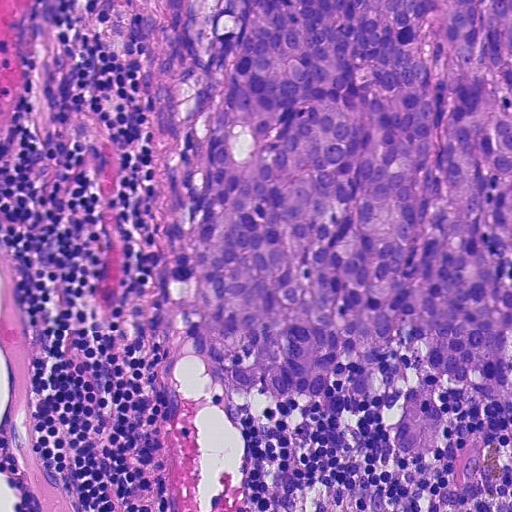
This is a crop of a whole-slide image: an H&E-stained breast-cancer sentinel lymph node section at roughly 20× magnification (the crop spans about 0.23 mm).
Metastatic tumour outline, simplified to 13 points and listed clockwise in crop pixels (x, y): (511, 0), (504, 405), (443, 381), (439, 448), (418, 460), (392, 446), (393, 420), (378, 396), (298, 400), (222, 384), (191, 360), (150, 263), (126, 2).
About 55% of this field is tumour.